Question: 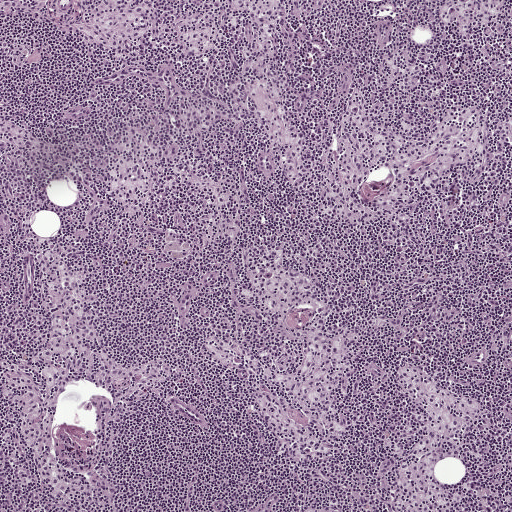
About what magnification does this crop show?

Choices:
 (A) about 5×
 (B) about 10×
 (C) about 2.5×
 (D) about 20×
 (E) about 40×

Answer: (A) about 5×
A 1-mm field of an H&E-stained sentinel lymph node from a breast-cancer patient (whole-slide image), shown at about 5×.